Question: 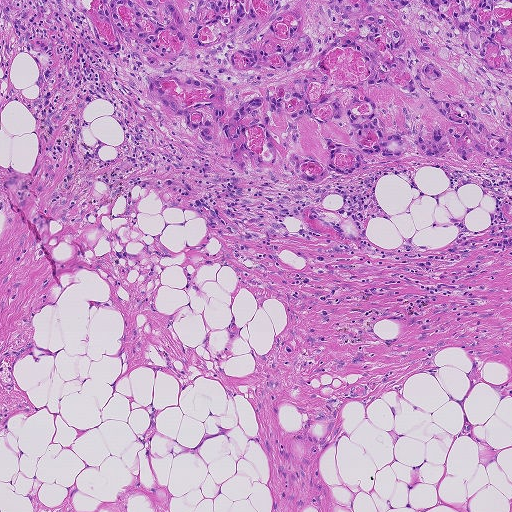
This is a crop of a whole-slide image: an H&E-stained breast-cancer sentinel lymph node section at roughly 5× magnification (the crop spans about 0.93 mm).
What fraction of the image area is metastatic tumour?

Choices:
 (A) about 10% to 20%
 (B) about 50% or more
 (C) none: no tumour is outlined
 (D) about 5% or less
 (E) about 25% to 45%

Answer: (E) about 25% to 45%
About 25% of the field is tumour.
One metastatic tumour region; its boundary, reduced to 15 corners and listed clockwise: (66, 0), (511, 0), (511, 165), (452, 153), (365, 155), (353, 175), (308, 182), (237, 170), (222, 147), (199, 147), (160, 117), (147, 97), (161, 73), (122, 42), (103, 52).